Image:
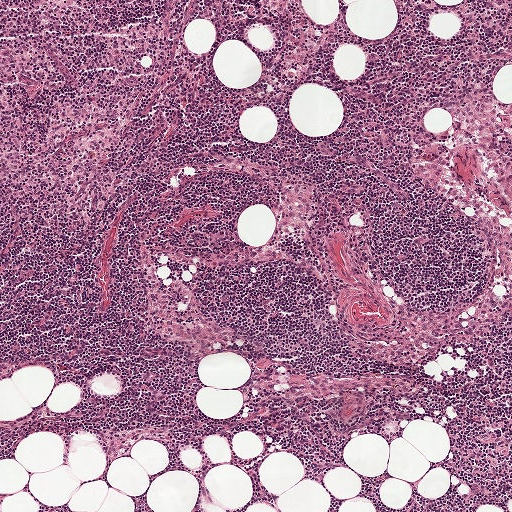
This is a crop of a whole-slide image: an H&E-stained breast-cancer sentinel lymph node section at roughly 5× magnification (the crop spans about 1 mm).
Question:
Does this lymph node field contain metastatic tumour?
Answer:
No, this field holds no outlined metastasis.